A 0.12-mm field of an H&E-stained sentinel lymph node from a breast-cancer patient (whole-slide image), shown at about 40×.
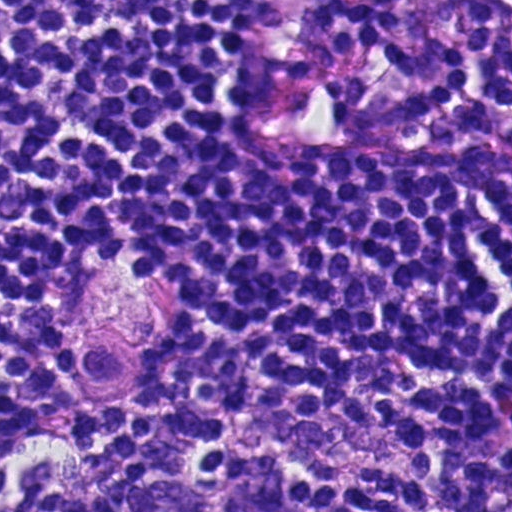
This field holds annotated metastatic tumour.
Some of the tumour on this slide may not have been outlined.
Metastatic tumour outline, simplified to 6 points and listed clockwise in crop pixels (x, y): (133, 263), (168, 307), (163, 364), (119, 401), (73, 371), (82, 286).
About 5% of the image area is annotated as tumour.